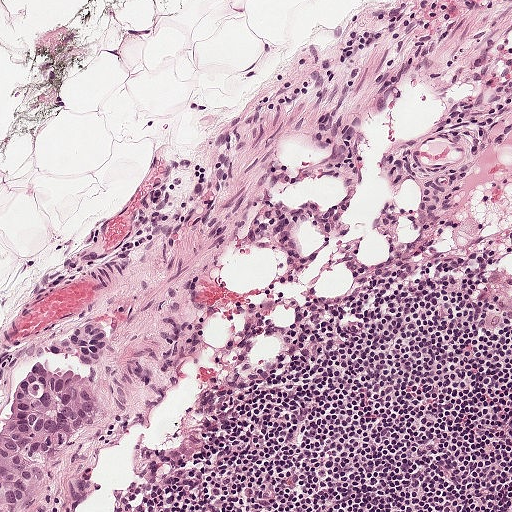
H&E-stained section of a sentinel lymph node (breast cancer), from a whole-slide image, viewed at about 10×: the field is about 0.5 mm across.
The outlined metastatic tumour's edge, as a closed clockwise path of 14 points: (102, 316), (111, 319), (105, 364), (109, 402), (103, 419), (96, 432), (54, 466), (38, 500), (24, 503), (20, 511), (0, 511), (0, 430), (27, 357), (79, 323).
The annotated tumour makes up about 5% of the crop.